A 1-mm field of an H&E-stained sentinel lymph node from a breast-cancer patient (whole-slide image), shown at about 5×.
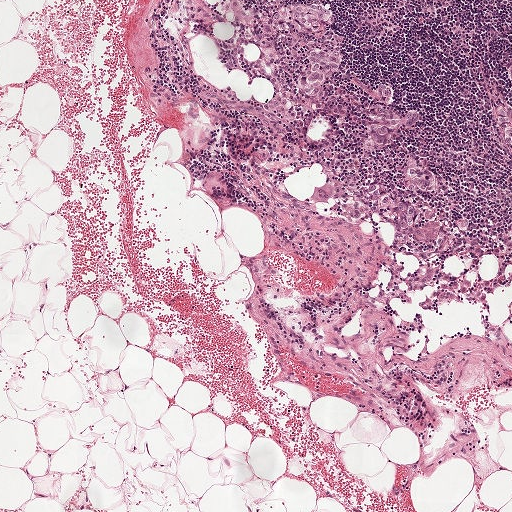
Outlines of six tumour regions, largest first (closed clockwise paths, crop pixels): region 1: (305, 1), (322, 4), (335, 15), (333, 22), (328, 20), (325, 26), (328, 32), (339, 37), (341, 63), (337, 69), (328, 72), (326, 81), (317, 84), (313, 92), (306, 93), (300, 85), (308, 66), (313, 40), (308, 36), (273, 30), (270, 24), (270, 17), (274, 10), (282, 6); region 2: (386, 82), (392, 87), (390, 105), (392, 110), (401, 114), (409, 108), (414, 108), (417, 110), (419, 118), (413, 124), (394, 127), (387, 143), (369, 147), (364, 135), (369, 122), (376, 119), (367, 112), (366, 108), (370, 103), (377, 103), (373, 94), (374, 86), (376, 83); region 3: (374, 182), (394, 198), (405, 200), (416, 205), (417, 211), (413, 221), (405, 226), (398, 226), (390, 213), (382, 207), (352, 218), (351, 207), (354, 196), (347, 190), (347, 185), (358, 186); region 4: (280, 90), (288, 93), (295, 108), (294, 123), (285, 121), (262, 106); region 5: (412, 165), (425, 167), (433, 172), (435, 179), (435, 187), (434, 191), (424, 190), (419, 187), (416, 187), (414, 190), (408, 188), (408, 184), (415, 181), (414, 177), (406, 175), (406, 170), (407, 166); region 6: (508, 104), (511, 117), (511, 150), (505, 144), (493, 117), (493, 108), (494, 105), (501, 105).
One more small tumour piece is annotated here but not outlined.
About 5% of the image area is annotated as tumour.